H&E-stained section of a sentinel lymph node (breast cancer), from a whole-slide image, viewed at about 10×: the field is about 0.46 mm across.
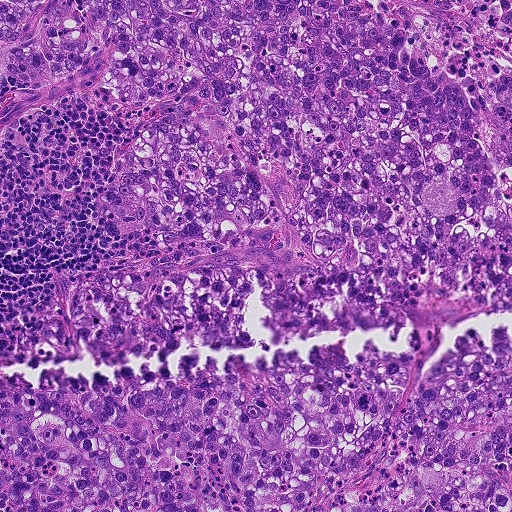
Two metastatic tumour regions, each outlined as a closed clockwise path in crop pixels (x, y), largest first: region 1: (0, 0), (511, 0), (511, 307), (348, 307), (262, 321), (254, 274), (246, 334), (145, 354), (0, 359), (0, 326), (99, 272), (154, 270), (227, 244), (108, 228), (106, 168), (162, 116), (83, 87), (23, 84), (1, 65); region 2: (511, 340), (511, 511), (0, 511), (0, 387), (96, 388), (362, 352), (416, 353), (421, 372), (452, 346).
About 80% of the image area is annotated as tumour.